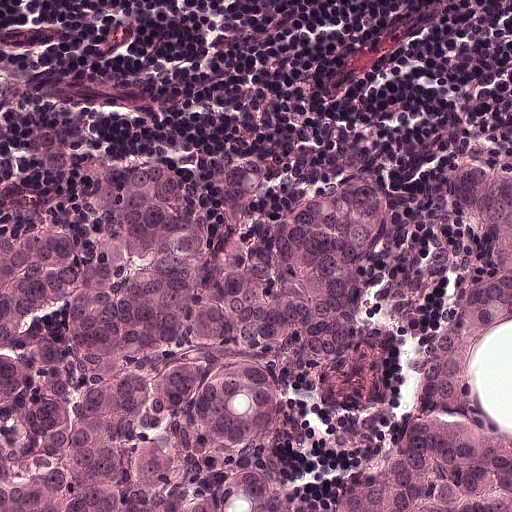
H&E-stained section of a sentinel lymph node (breast cancer), from a whole-slide image, viewed at about 20×: the field is about 0.25 mm across.
Tumour region outline (a closed clockwise path, crop pixels): (0, 62), (54, 88), (99, 136), (73, 220), (103, 212), (116, 178), (254, 168), (288, 190), (321, 175), (377, 182), (396, 218), (364, 352), (332, 416), (347, 497), (442, 382), (468, 162), (510, 156), (511, 320), (496, 326), (476, 386), (511, 429), (511, 511), (0, 511).
The annotated tumour makes up about 60% of the crop.